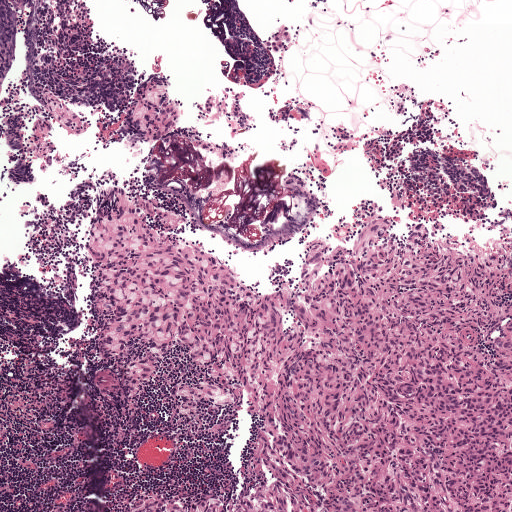
Lymph node section stained with H&E, from a whole-slide image of a breast-cancer sentinel node. Magnification about 5×, about 1 mm across the frame.
Boundaries of two metastatic tumour regions, simplified and listed clockwise, largest first: region 1: (115, 189), (165, 199), (210, 255), (244, 268), (279, 262), (360, 204), (444, 228), (511, 259), (511, 511), (132, 511), (216, 497), (242, 479), (247, 447), (241, 416), (208, 415), (183, 395), (208, 375), (145, 385), (116, 371), (86, 247); region 2: (158, 74), (174, 91), (182, 108), (182, 126), (167, 135), (150, 140), (134, 132), (126, 116), (131, 99), (143, 84).
About 40% of this field is tumour.